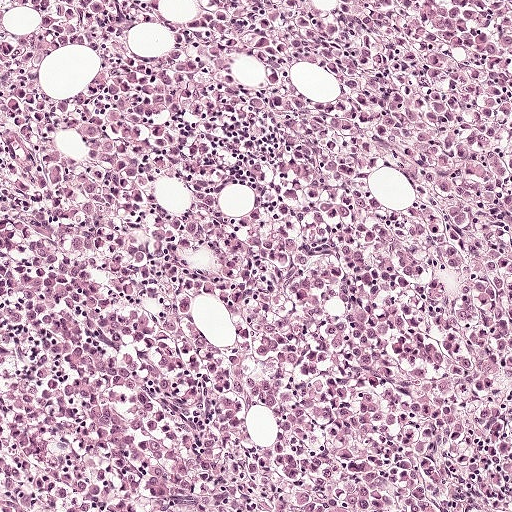
A 0.5-mm field of an H&E-stained sentinel lymph node from a breast-cancer patient (whole-slide image), shown at about 10×.
Metastatic tumour is annotated in this field.
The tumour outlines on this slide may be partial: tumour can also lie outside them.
Outlines of two tumour regions, largest first (closed clockwise paths, crop pixels): region 1: (52, 210), (84, 213), (108, 252), (158, 278), (224, 278), (318, 253), (359, 268), (400, 308), (450, 411), (443, 511), (0, 511), (0, 502), (37, 486), (35, 461), (0, 418), (0, 229); region 2: (354, 0), (511, 6), (511, 418), (453, 321), (412, 216), (388, 180), (350, 40).
The annotated tumour makes up about 55% of the crop.